Question: 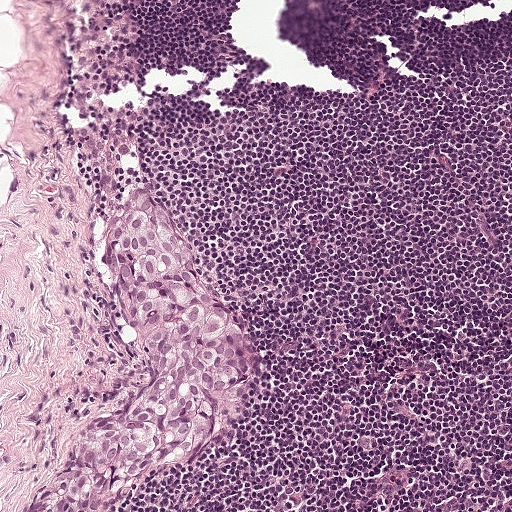
This is a crop of a whole-slide image: an H&E-stained breast-cancer sentinel lymph node section at roughly 10× magnification (the crop spans about 0.5 mm).
Estimate the proportion of this field that is metastatic tumour.

Choices:
 (A) about 10% to 20%
 (B) about 50% or more
 (C) none: no tumour is outlined
 (D) about 25% to 45%
 (E) about 5% or less

Answer: (A) about 10% to 20%
About 15% of the field is tumour.
The outlined metastatic tumour's edge, as a closed clockwise path of 19 points: (141, 188), (195, 247), (198, 270), (245, 317), (264, 353), (270, 388), (256, 420), (227, 450), (200, 468), (142, 487), (124, 511), (28, 511), (88, 432), (136, 409), (150, 389), (138, 340), (124, 327), (104, 240), (120, 198).